Image:
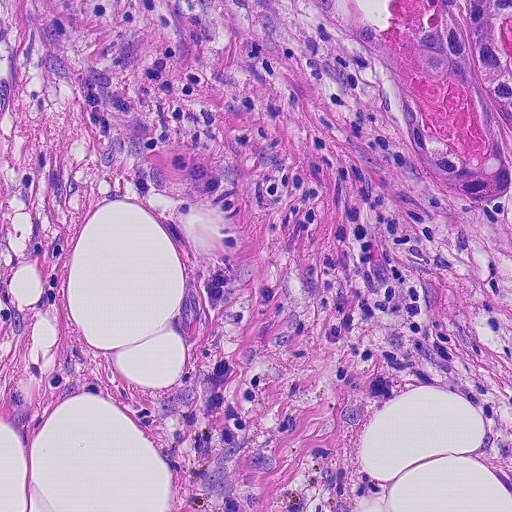
H&E-stained section of a sentinel lymph node (breast cancer), from a whole-slide image, viewed at about 20×: the field is about 0.23 mm across.
Question:
Which parts of this field are metastatic tumour? Answer with the outline of each region, in pixels.
Answer:
Metastatic tumour outline, simplified to 8 points and listed clockwise in crop pixels (x, y): (301, 0), (511, 0), (510, 196), (480, 209), (442, 202), (414, 162), (386, 73), (356, 42).
About 10% of this field is tumour.